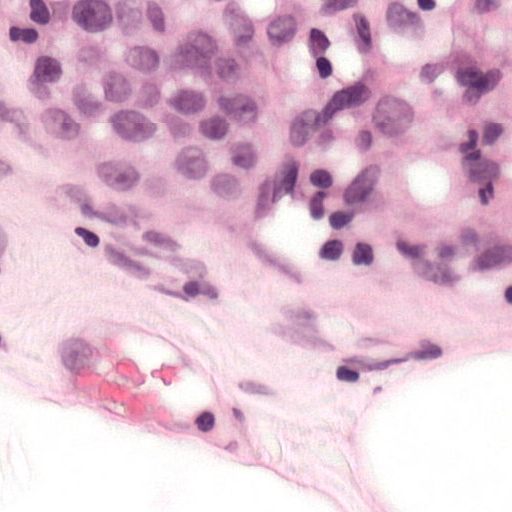
This is a crop of a whole-slide image: an H&E-stained breast-cancer sentinel lymph node section at roughly 40× magnification (the crop spans about 0.12 mm).
Question: Where is the metastatic tumour in this field?
Answer: Metastatic tumour outline, simplified to 8 points and listed clockwise in crop pixels (x, y): (37, 0), (305, 0), (333, 56), (312, 167), (238, 241), (139, 263), (45, 214), (10, 115).
The annotated tumour makes up about 25% of the crop.